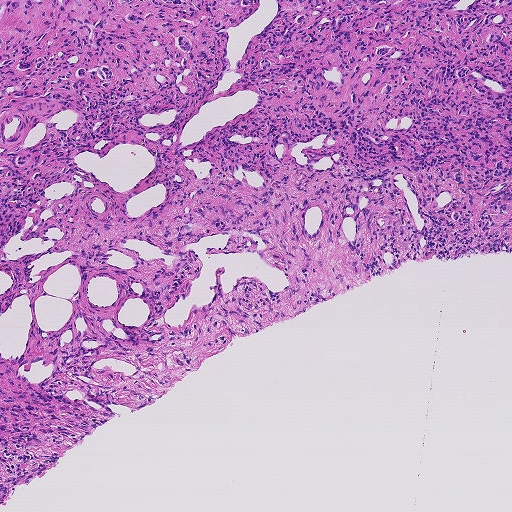
This is a crop of a whole-slide image: an H&E-stained breast-cancer sentinel lymph node section at roughly 5× magnification (the crop spans about 0.93 mm).
Tumour region outline (a closed clockwise path, crop pixels): (0, 0), (511, 0), (511, 252), (406, 260), (236, 337), (149, 408), (108, 405), (109, 422), (0, 504).
About 70% of this field is tumour.